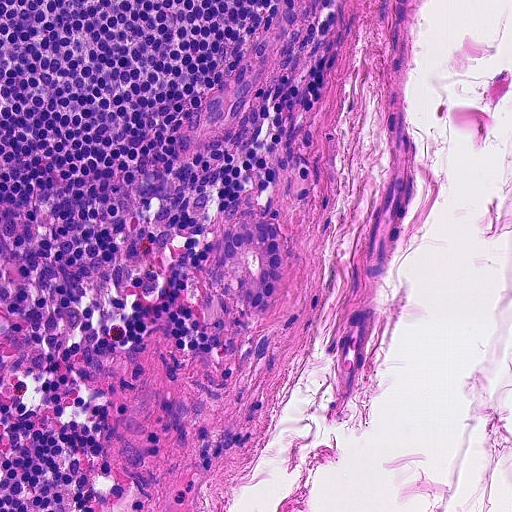
H&E-stained section of a sentinel lymph node (breast cancer), from a whole-slide image, viewed at about 20×: the field is about 0.23 mm across.
Tumour region outline (a closed clockwise path, crop pixels): (262, 214), (276, 224), (284, 240), (282, 291), (274, 306), (258, 313), (242, 312), (227, 304), (213, 293), (208, 275), (220, 226), (246, 216).
Under 5% of this field is tumour.